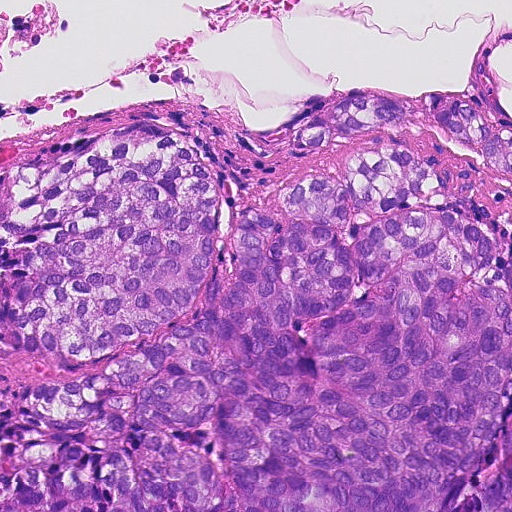
H&E-stained section of a sentinel lymph node (breast cancer), from a whole-slide image, viewed at about 20×: the field is about 0.23 mm across.
Outlines of two tumour regions, largest first (closed clockwise paths, crop pixels): region 1: (141, 122), (205, 156), (235, 202), (276, 216), (280, 184), (334, 174), (352, 150), (388, 144), (421, 162), (448, 210), (506, 254), (511, 511), (0, 511), (0, 456), (14, 460), (33, 430), (16, 398), (22, 384), (76, 379), (112, 354), (61, 366), (0, 342), (6, 174); region 2: (354, 90), (388, 92), (404, 98), (436, 92), (468, 96), (511, 132), (511, 179), (444, 140), (426, 136), (413, 127), (398, 136), (365, 129), (298, 160), (283, 152), (285, 136), (340, 96).
About 70% of this field is tumour.